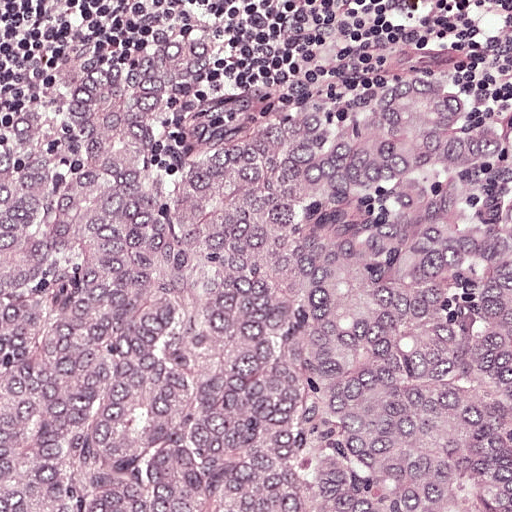
H&E-stained section of a sentinel lymph node (breast cancer), from a whole-slide image, viewed at about 20×: the field is about 0.25 mm across.
The outlined metastatic tumour's edge, as a closed clockwise path of 14 points: (188, 14), (224, 36), (206, 76), (146, 136), (164, 174), (234, 128), (354, 80), (395, 71), (511, 104), (511, 511), (0, 511), (0, 122), (35, 91), (107, 45).
About 85% of this field is tumour.